Question: 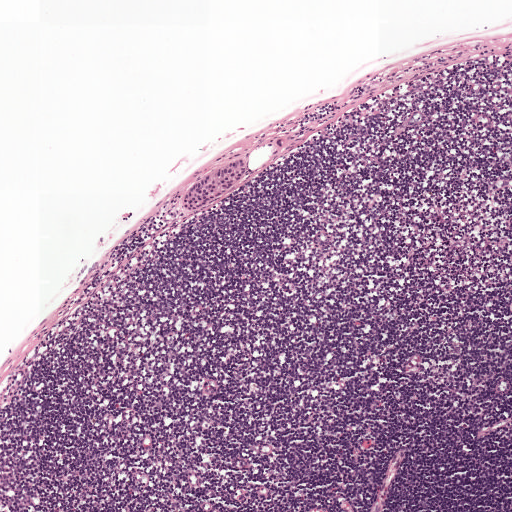
About what magnification does this crop show?

Choices:
 (A) about 2.5×
 (B) about 10×
 (C) about 20×
 (D) about 5×
 (E) about 40×

Answer: (D) about 5×
A 1-mm field of an H&E-stained sentinel lymph node from a breast-cancer patient (whole-slide image), shown at about 5×.
Metastatic tumour outline, simplified to 10 points and listed clockwise in crop pixels (x, y): (241, 158), (245, 161), (244, 176), (218, 198), (196, 211), (184, 209), (181, 201), (188, 190), (197, 179), (226, 159).
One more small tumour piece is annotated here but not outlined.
The annotated tumour makes up under 5% of the crop.